Image:
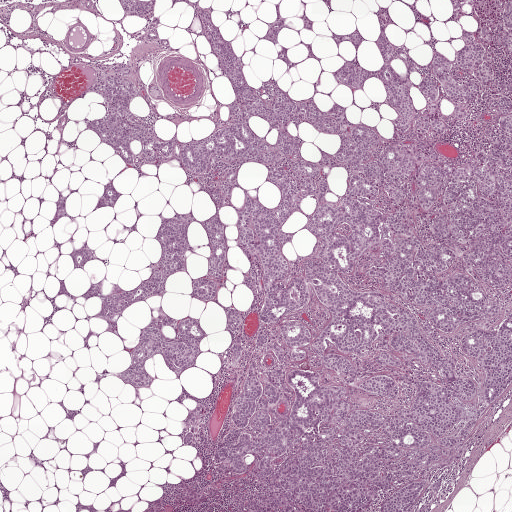
Lymph node section stained with H&E, from a whole-slide image of a breast-cancer sentinel node. Magnification about 2.5×, about 2.0 mm across the frame.
Question:
Where is the metastatic tumour in this field?
Answer:
Outlines of eight tumour regions, largest first (closed clockwise paths, crop pixels): region 1: (436, 478), (441, 478), (442, 482), (439, 492), (425, 489), (424, 494), (411, 509), (412, 511), (378, 511), (381, 503), (388, 496), (397, 490), (415, 482), (425, 486), (430, 485), (432, 480); region 2: (492, 0), (511, 0), (511, 63), (497, 43), (496, 38), (496, 28), (498, 23), (501, 19), (496, 5); region 3: (203, 408), (202, 415), (203, 419), (197, 423), (197, 430), (195, 437), (190, 443), (187, 445), (183, 445), (183, 440), (181, 434), (186, 420), (196, 409); region 4: (278, 7), (285, 22), (282, 30), (277, 36), (277, 41), (286, 49), (288, 63), (278, 57), (282, 50), (275, 42), (267, 40), (258, 40), (264, 37), (267, 33), (269, 28), (266, 23), (274, 22), (277, 18), (275, 10); region 5: (118, 0), (137, 0), (149, 4), (153, 8), (145, 16), (129, 16); region 6: (112, 184), (119, 190), (120, 196), (114, 205), (103, 207), (97, 206), (98, 201), (106, 186); region 7: (86, 248), (89, 252), (90, 257), (87, 262), (78, 267), (74, 264), (70, 254); region 8: (356, 30), (360, 36), (365, 40), (356, 47), (350, 40), (346, 39), (337, 43), (333, 38), (335, 35), (342, 36), (348, 35), (349, 33).
One more annotated tumour region covers about 45% of the frame and lies mostly in its right half.
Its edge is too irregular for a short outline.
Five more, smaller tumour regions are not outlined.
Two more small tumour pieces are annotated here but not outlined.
The annotated tumour makes up about 45% of the crop.